H&E-stained section of a sentinel lymph node (breast cancer), from a whole-slide image, viewed at about 5×: the field is about 1 mm across.
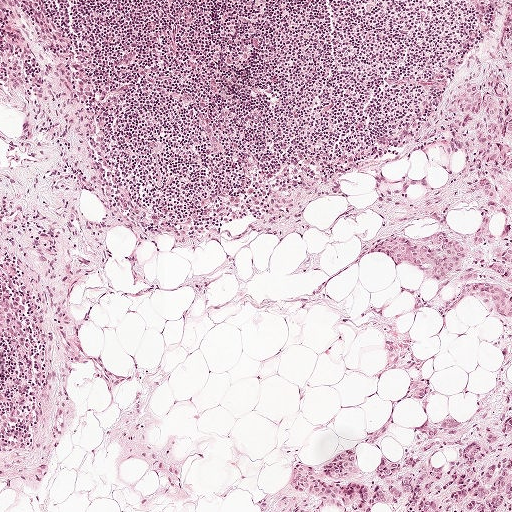
Two metastatic tumour regions, each outlined as a closed clockwise path in crop pixels (x, y), largest first: region 1: (511, 0), (511, 511), (268, 511), (298, 468), (346, 456), (394, 420), (389, 436), (364, 461), (399, 461), (422, 423), (473, 417), (500, 383), (493, 312), (466, 295), (453, 314), (430, 316), (420, 270), (358, 261), (381, 214), (354, 223), (379, 190), (357, 159), (426, 123); region 2: (424, 388), (434, 388), (434, 391), (432, 395), (425, 399), (425, 400), (423, 400), (420, 400), (416, 398), (421, 390).
Region 1 encloses five non-tumour holes totalling about 10% of its area.
About 15% of the image area is annotated as tumour.